Lymph node section stained with H&E, from a whole-slide image of a breast-cancer sentinel node. Magnification about 10×, about 0.46 mm across the frame.
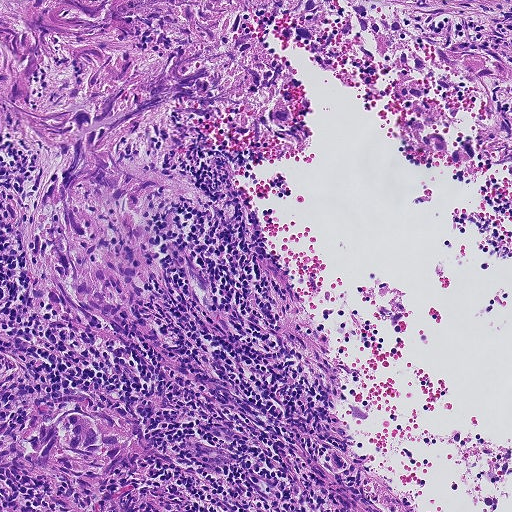
Outlines of three tumour regions, largest first (closed clockwise paths, crop pixels): region 1: (0, 0), (511, 0), (511, 179), (419, 160), (263, 24), (306, 133), (176, 147), (166, 164), (233, 226), (174, 201), (170, 224), (241, 342), (147, 302), (172, 352), (253, 414), (28, 318), (72, 356), (19, 342), (44, 402), (104, 391), (184, 472), (142, 476), (124, 509), (0, 511); region 2: (321, 448), (339, 453), (378, 478), (419, 511), (374, 511), (372, 508), (353, 496), (318, 470); region 3: (332, 504), (354, 504), (349, 511), (331, 511).
About 50% of the image area is annotated as tumour.